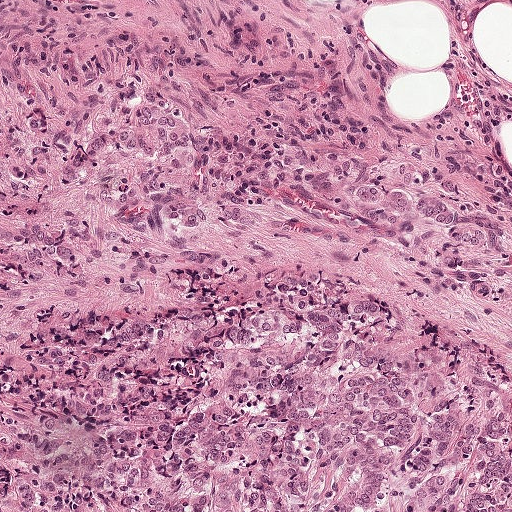
Lymph node section stained with H&E, from a whole-slide image of a breast-cancer sentinel node. Magnification about 10×, about 0.5 mm across the frame.
Metastatic tumour outline, simplified to 5 points and listed clockwise in crop pixels (x, y): (509, 246), (511, 511), (0, 511), (0, 349), (264, 261).
The annotated tumour makes up about 45% of the crop.